Image:
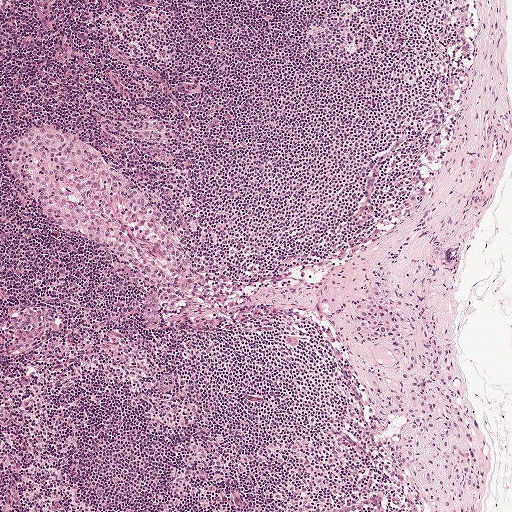
A 1-mm field of an H&E-stained sentinel lymph node from a breast-cancer patient (whole-slide image), shown at about 5×.
Question:
Does this lymph node field contain metastatic tumour?
Answer:
Yes.
The outlined metastatic tumour's edge, as a closed clockwise path of 24 points: (370, 287), (394, 297), (413, 324), (438, 328), (448, 336), (453, 355), (452, 382), (469, 403), (472, 439), (484, 469), (477, 493), (462, 493), (464, 511), (433, 511), (430, 492), (403, 456), (405, 421), (388, 398), (398, 384), (393, 373), (398, 360), (377, 343), (349, 335), (354, 305).
The annotated tumour makes up about 5% of the crop.